Image:
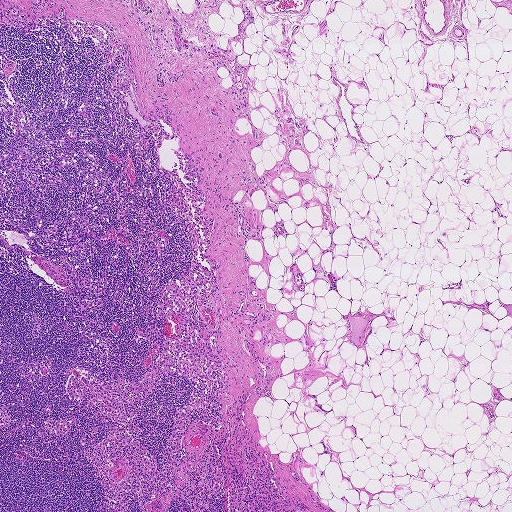
Lymph node section stained with H&E, from a whole-slide image of a breast-cancer sentinel node. Magnification about 2.5×, about 1.9 mm across the frame.
Question:
Is any metastatic breast cancer visible in this crop?
Answer:
No, this field holds no outlined metastasis.